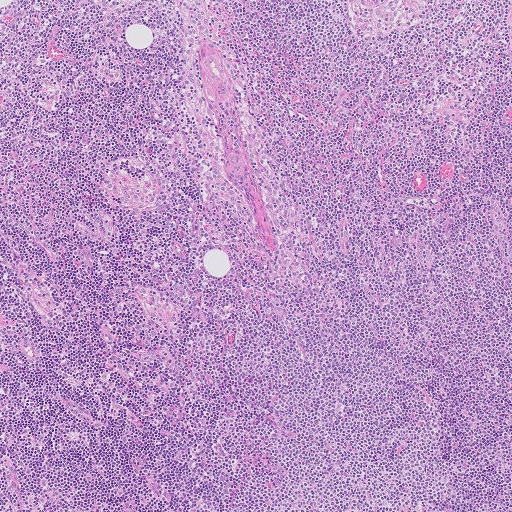
Lymph node section stained with H&E, from a whole-slide image of a breast-cancer sentinel node. Magnification about 5×, about 1.0 mm across the frame.